This is a crop of a whole-slide image: an H&E-stained breast-cancer sentinel lymph node section at roughly 20× magnification (the crop spans about 0.23 mm).
Image:
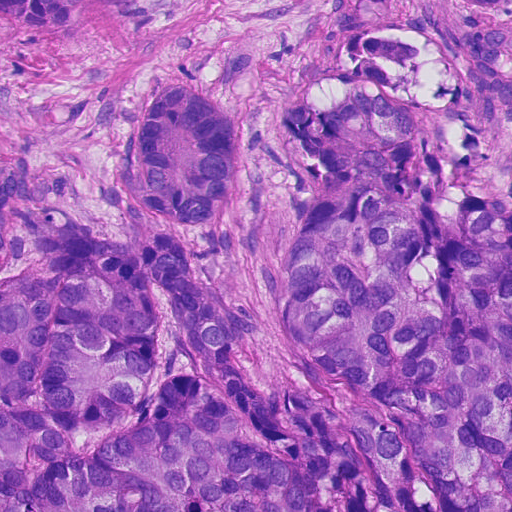
Question:
Which parts of this field are metastatic tumour?
Answer:
Outlines of two tumour regions, largest first (closed clockwise paths, crop pixels): region 1: (458, 0), (511, 0), (511, 511), (0, 511), (0, 237), (62, 217), (130, 242), (124, 166), (164, 78), (236, 132), (222, 223), (176, 228), (243, 309), (237, 356), (270, 389), (363, 402), (282, 324), (274, 278), (312, 190), (288, 100), (310, 59), (393, 11), (438, 24), (482, 6); region 2: (0, 0), (85, 0), (76, 18), (40, 28), (0, 26).
The annotated tumour makes up about 75% of the crop.